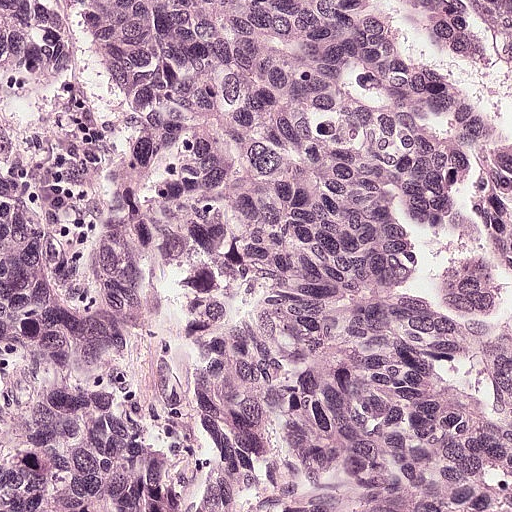
This is a crop of a whole-slide image: an H&E-stained breast-cancer sentinel lymph node section at roughly 20× magnification (the crop spans about 0.25 mm).
Question: Which parts of this field are metastatic tumour? Answer with the outline of each region, in pixels.
Answer: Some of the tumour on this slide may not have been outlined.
Tumour region outline (a closed clockwise path, crop pixels): (0, 0), (67, 0), (164, 194), (168, 507), (0, 511).
The annotated tumour makes up about 30% of the crop.